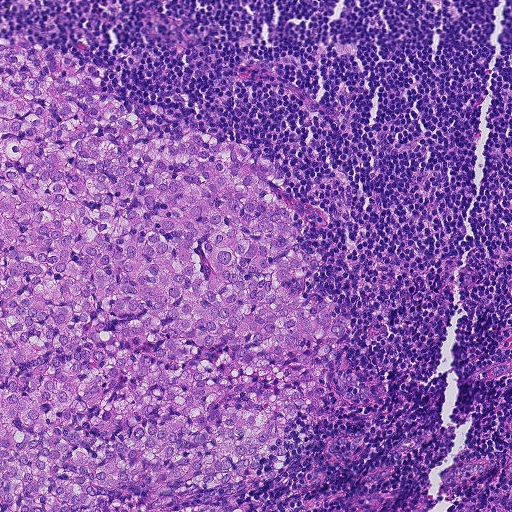
H&E-stained section of a sentinel lymph node (breast cancer), from a whole-slide image, viewed at about 10×: the field is about 0.46 mm across.
The outlined metastatic tumour's edge, as a closed clockwise path of 18 points: (0, 38), (92, 64), (159, 138), (193, 128), (251, 149), (286, 180), (300, 245), (323, 253), (303, 298), (332, 304), (347, 337), (327, 400), (288, 422), (274, 476), (196, 490), (167, 508), (223, 508), (0, 511).
About 45% of the image area is annotated as tumour.